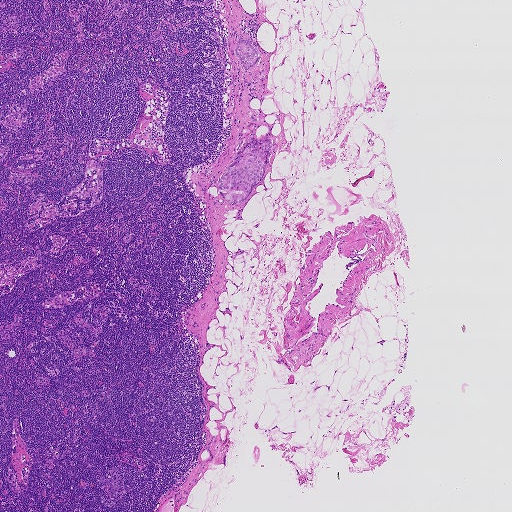
H&E-stained section of a sentinel lymph node (breast cancer), from a whole-slide image, viewed at about 2.5×: the field is about 1.9 mm across.
Boundaries of two metastatic tumour regions, simplified and listed clockwise, largest first: region 1: (252, 130), (257, 138), (266, 137), (271, 140), (271, 147), (263, 175), (243, 202), (234, 204), (223, 198), (218, 186), (223, 174); region 2: (240, 39), (252, 42), (259, 53), (259, 60), (256, 65), (250, 69), (244, 69), (233, 52), (237, 41).
Tumour covers under 5% of the frame.